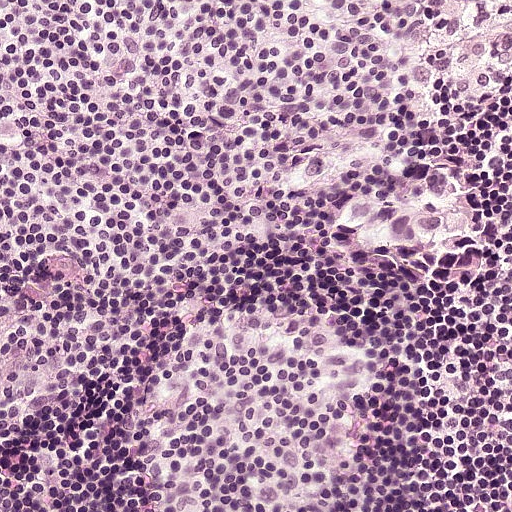
Lymph node section stained with H&E, from a whole-slide image of a breast-cancer sentinel node. Magnification about 20×, about 0.25 mm across the frame.
One metastatic tumour region; its boundary, reduced to 15 corners and listed clockwise: (442, 162), (450, 180), (456, 181), (461, 222), (456, 231), (423, 243), (382, 243), (360, 238), (348, 229), (342, 218), (342, 208), (355, 192), (400, 190), (418, 184), (426, 163).
Tumour covers under 5% of the frame.